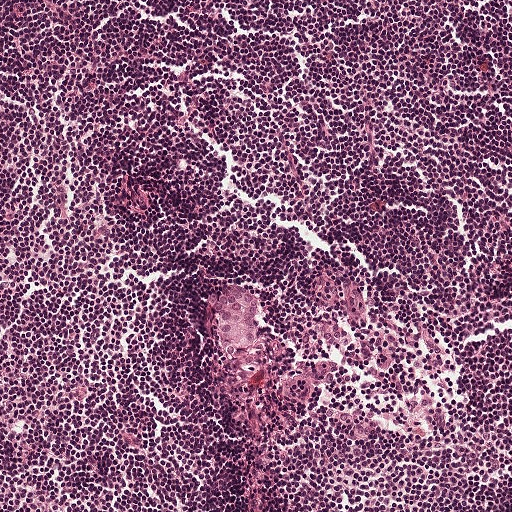
Lymph node section stained with H&E, from a whole-slide image of a breast-cancer sentinel node. Magnification about 10×, about 0.5 mm across the frame.
Metastatic tumour outline, simplified to 11 points and listed clockwise in crop pixels (x, y): (225, 282), (262, 292), (262, 308), (267, 316), (267, 334), (266, 340), (234, 360), (218, 354), (216, 322), (204, 304), (205, 290).
Under 5% of this field is tumour.